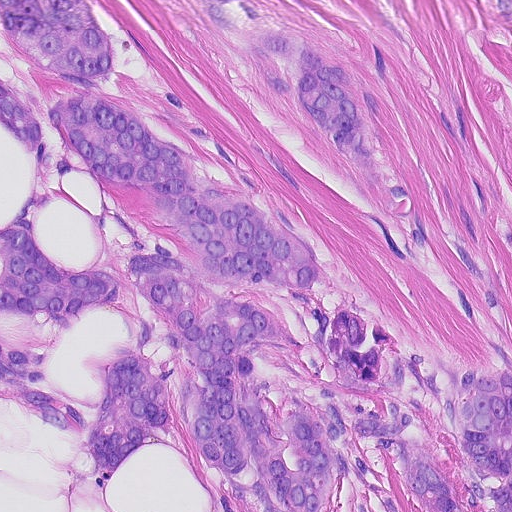
A 0.23-mm field of an H&E-stained sentinel lymph node from a breast-cancer patient (whole-slide image), shown at about 20×.
Boundaries of three metastatic tumour regions, simplified and listed clockwise, largest first: region 1: (0, 0), (92, 0), (119, 75), (94, 94), (322, 264), (314, 298), (259, 296), (332, 376), (398, 401), (502, 369), (201, 0), (257, 0), (347, 70), (496, 323), (511, 360), (511, 511), (226, 511), (174, 449), (138, 451), (104, 500), (72, 483), (82, 426), (16, 408); region 2: (493, 194), (511, 211), (511, 254), (498, 221); region 3: (493, 0), (511, 0), (511, 29), (493, 1).
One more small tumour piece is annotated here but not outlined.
About 60% of this field is tumour.